A 0.25-mm field of an H&E-stained sentinel lymph node from a breast-cancer patient (whole-slide image), shown at about 20×.
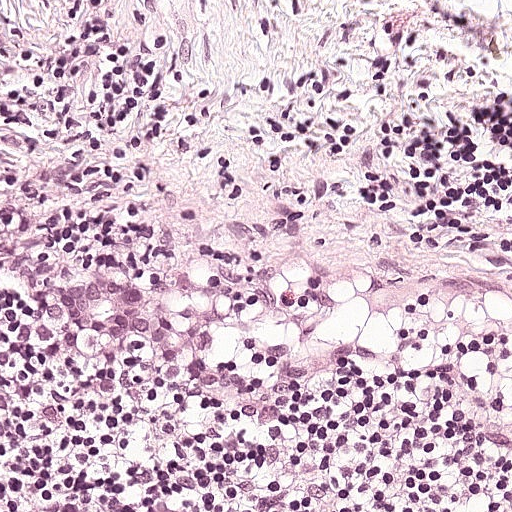
Tumour region outline (a closed clockwise path, crop pixels): (0, 184), (114, 248), (168, 319), (168, 340), (147, 360), (128, 360), (110, 344), (2, 396).
About 10% of the image area is annotated as tumour.